Lymph node section stained with H&E, from a whole-slide image of a breast-cancer sentinel node. Magnification about 5×, about 0.93 mm across the frame.
Image:
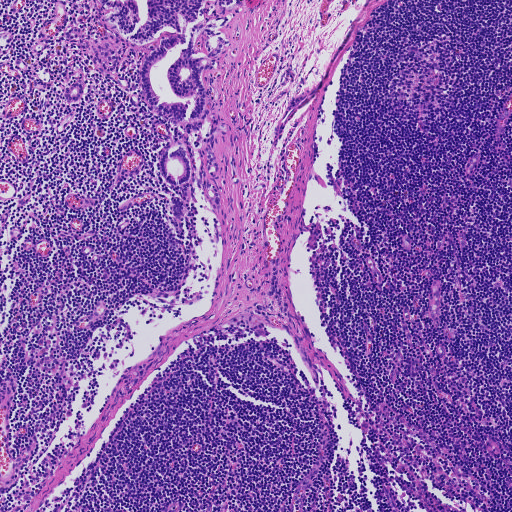
Question:
Which parts of this field are metastatic tumour? Answer with the outline of each region, in pixels.
Answer:
Boundaries of seven metastatic tumour regions, simplified and listed clockwise, largest first: region 1: (98, 0), (249, 0), (218, 30), (228, 35), (230, 44), (217, 58), (217, 68), (202, 72), (212, 134), (210, 143), (198, 149), (144, 97), (146, 56), (160, 38), (177, 32), (165, 27), (140, 46), (125, 39), (106, 20), (109, 11); region 2: (181, 139), (192, 164), (192, 174), (187, 212), (183, 221), (178, 222), (174, 217), (170, 199), (172, 195), (180, 199), (182, 188), (169, 185), (163, 178), (159, 168), (162, 150), (167, 144); region 3: (107, 37), (120, 55), (120, 62), (109, 71), (102, 69), (93, 53), (101, 40); region 4: (206, 179), (217, 186), (220, 195), (220, 204), (217, 212), (205, 198); region 5: (71, 25), (79, 27), (85, 32), (82, 39), (90, 41), (91, 48), (84, 51), (78, 46), (81, 40), (74, 41), (66, 39), (66, 31); region 6: (81, 79), (83, 88), (83, 94), (80, 100), (71, 103), (65, 99), (64, 92), (69, 86); region 7: (208, 146), (214, 152), (217, 161), (218, 171), (216, 179), (209, 174), (205, 165), (205, 155).
Tumour covers about 5% of the frame.